Image:
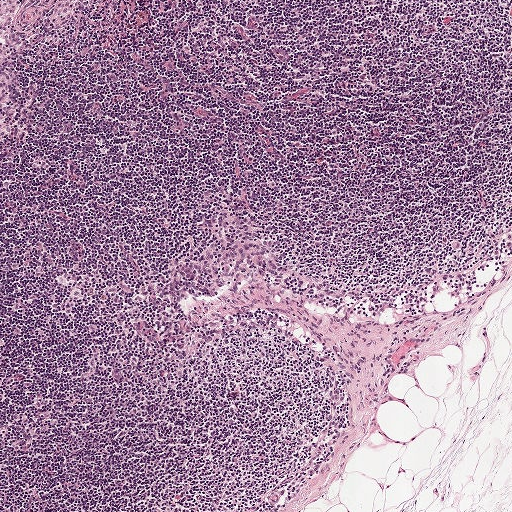
Lymph node section stained with H&E, from a whole-slide image of a breast-cancer sentinel node. Magnification about 5×, about 1 mm across the frame.
Question:
Does this lymph node field contain metastatic tumour?
Answer:
No. No metastatic tumour is outlined in this field.